Question: 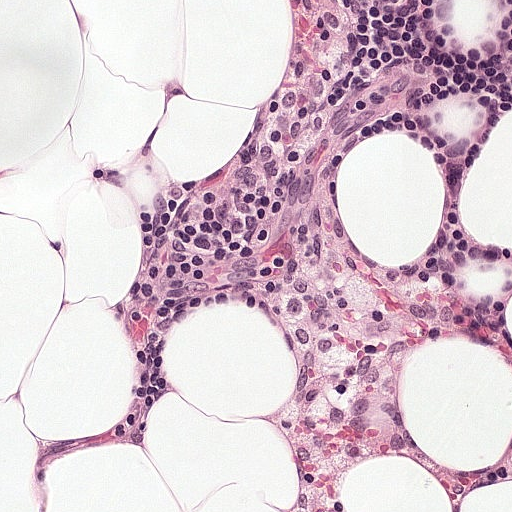
About what magnification does this crop show?

Choices:
 (A) about 5×
 (B) about 40×
 (C) about 10×
 (D) about 20×
 (E) about 2.5×

Answer: (D) about 20×
A 0.25-mm field of an H&E-stained sentinel lymph node from a breast-cancer patient (whole-slide image), shown at about 20×.